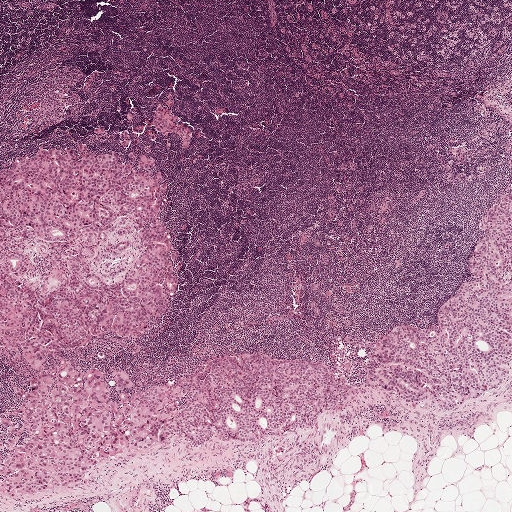
A 2.0-mm field of an H&E-stained sentinel lymph node from a breast-cancer patient (whole-slide image), shown at about 2.5×.
Question: Where is the metastatic tumour in this field?
Answer: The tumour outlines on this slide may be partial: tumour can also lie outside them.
Boundaries of seven metastatic tumour regions, simplified and listed clockwise, largest first: region 1: (54, 147), (81, 162), (84, 157), (155, 158), (178, 286), (141, 337), (61, 351), (71, 366), (117, 402), (265, 351), (325, 365), (352, 400), (277, 437), (180, 435), (76, 486), (0, 493), (0, 418), (22, 427), (38, 376), (21, 347), (0, 356), (0, 170); region 2: (510, 192), (511, 376), (504, 386), (451, 414), (373, 388), (365, 375), (365, 362), (378, 338), (393, 327), (436, 326), (439, 304), (454, 295), (469, 273), (482, 218); region 3: (169, 95), (174, 97), (175, 104), (172, 110), (174, 113), (180, 118), (185, 126), (190, 127), (192, 131), (188, 147), (185, 148), (181, 147), (183, 139), (180, 134), (164, 136), (151, 127), (158, 103), (167, 106), (166, 99); region 4: (125, 370), (133, 383), (134, 388), (123, 391), (117, 390), (112, 374), (114, 371); region 5: (305, 445), (313, 451), (314, 457), (311, 464), (302, 466), (299, 466), (301, 458), (301, 448); region 6: (248, 497), (250, 498), (256, 498), (258, 502), (257, 502), (254, 501), (251, 501), (249, 503), (248, 506), (249, 511), (244, 511), (240, 505), (245, 499); region 7: (123, 131), (126, 131), (128, 132), (129, 135), (129, 142), (127, 146), (125, 147), (124, 147), (122, 143), (121, 136).
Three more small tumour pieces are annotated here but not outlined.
About 30% of the image area is annotated as tumour.